Question: 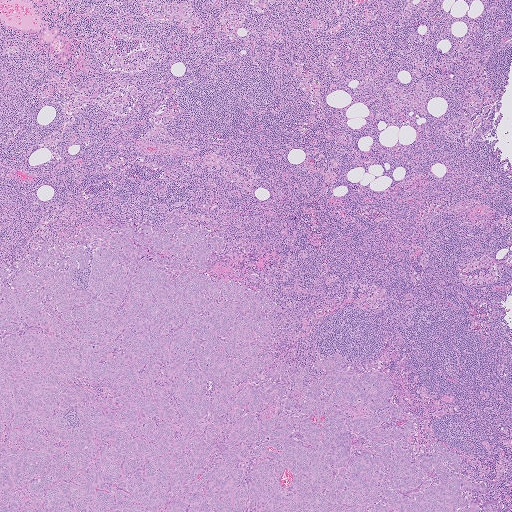
About what magnification does this crop show?

Choices:
 (A) about 5×
 (B) about 2.5×
 (C) about 40×
 (D) about 20×
 (E) about 10×

Answer: (B) about 2.5×
H&E-stained section of a sentinel lymph node (breast cancer), from a whole-slide image, viewed at about 2.5×: the field is about 2.0 mm across.
Metastatic tumour outline, simplified to 21 points and listed clockwise in crop pixels (x, y): (200, 213), (228, 243), (218, 276), (259, 279), (296, 319), (276, 338), (278, 358), (308, 367), (307, 383), (321, 374), (314, 362), (333, 354), (384, 371), (419, 422), (413, 454), (445, 442), (502, 511), (0, 511), (0, 269), (92, 224), (161, 232).
Tumour covers about 40% of the frame.